Question: 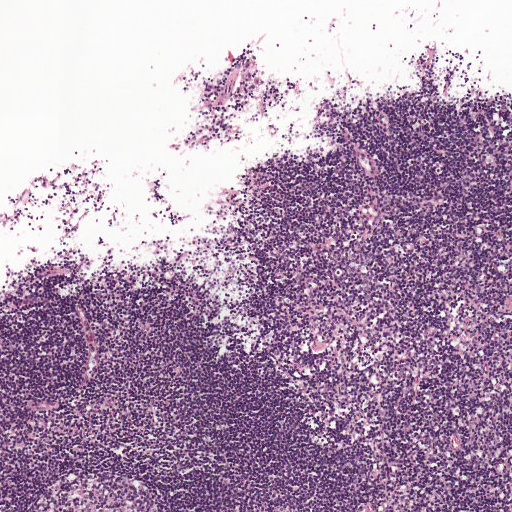
About what magnification does this crop show?

Choices:
 (A) about 2.5×
 (B) about 5×
 (C) about 10×
 (D) about 40×
 (E) about 20×

Answer: (B) about 5×
Lymph node section stained with H&E, from a whole-slide image of a breast-cancer sentinel node. Magnification about 5×, about 1 mm across the frame.